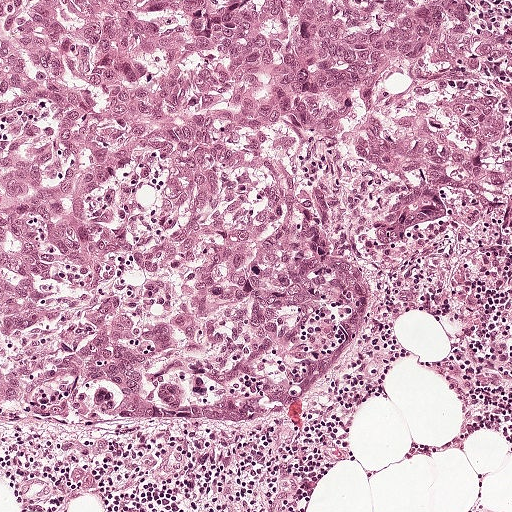
H&E-stained section of a sentinel lymph node (breast cancer), from a whole-slide image, viewed at about 10×: the field is about 0.5 mm across.
This field holds annotated metastatic tumour.
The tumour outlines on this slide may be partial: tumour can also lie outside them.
Metastatic tumour outline, simplified to 10 points and listed clockwise in crop pixels (x, y): (0, 0), (486, 0), (355, 88), (318, 136), (329, 198), (375, 288), (358, 352), (191, 431), (83, 428), (0, 406).
About 55% of the image area is annotated as tumour.